A 0.25-mm field of an H&E-stained sentinel lymph node from a breast-cancer patient (whole-slide image), shown at about 20×.
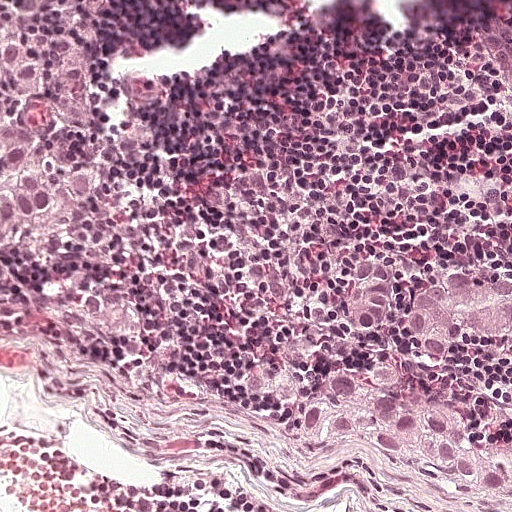
This field holds annotated metastatic tumour.
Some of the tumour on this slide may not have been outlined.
Boundaries of four metastatic tumour regions, simplified and listed clockwise, largest first: region 1: (0, 0), (51, 4), (82, 46), (104, 116), (102, 165), (90, 196), (58, 236), (22, 252), (0, 254); region 2: (380, 370), (452, 416), (479, 450), (511, 444), (511, 502), (400, 479), (302, 442), (290, 430), (293, 411), (332, 376); region 3: (453, 270), (504, 277), (509, 292), (506, 300), (504, 334), (484, 348), (433, 362), (410, 360), (399, 342), (397, 304), (412, 289); region 4: (384, 256), (391, 262), (395, 276), (395, 292), (376, 330), (373, 335), (358, 340), (344, 338), (330, 326), (330, 312), (340, 298), (338, 280), (349, 260).
The annotated tumour makes up about 20% of the crop.